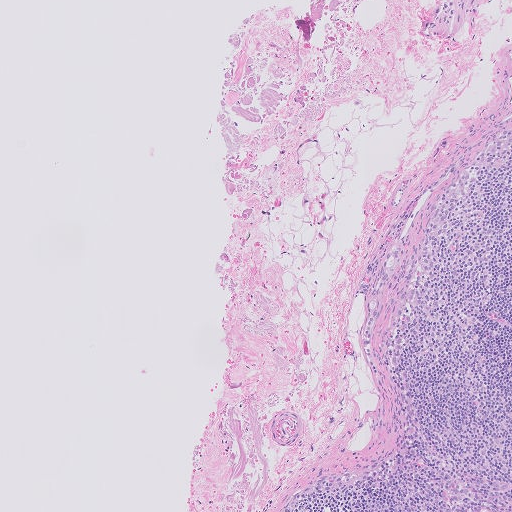
Lymph node section stained with H&E, from a whole-slide image of a breast-cancer sentinel node. Magnification about 5×, about 1.0 mm across the frame.
Question: Where is the metastatic tumour in this field?
Answer: The outlined metastatic tumour's edge, as a closed clockwise path of 14 points: (398, 242), (401, 243), (401, 260), (384, 288), (379, 316), (372, 330), (371, 346), (374, 363), (369, 365), (362, 345), (362, 329), (366, 318), (368, 297), (392, 245).
The annotated tumour makes up under 5% of the crop.